H&E-stained section of a sentinel lymph node (breast cancer), from a whole-slide image, viewed at about 20×: the field is about 0.23 mm across.
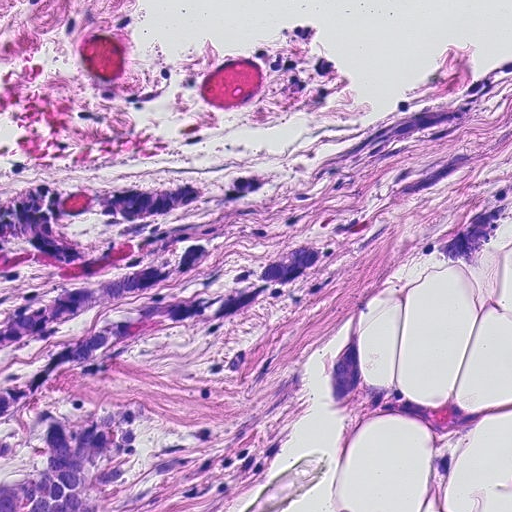
Metastatic tumour is annotated in this field.
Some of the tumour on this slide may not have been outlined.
The outlined metastatic tumour's edge, as a closed clockwise path of 21 points: (511, 65), (511, 215), (473, 266), (398, 269), (356, 325), (358, 358), (383, 380), (410, 400), (455, 395), (484, 419), (440, 436), (330, 407), (324, 365), (348, 336), (354, 302), (298, 354), (221, 476), (166, 511), (0, 511), (0, 181), (294, 167).
About 50% of the image area is annotated as tumour.